Image:
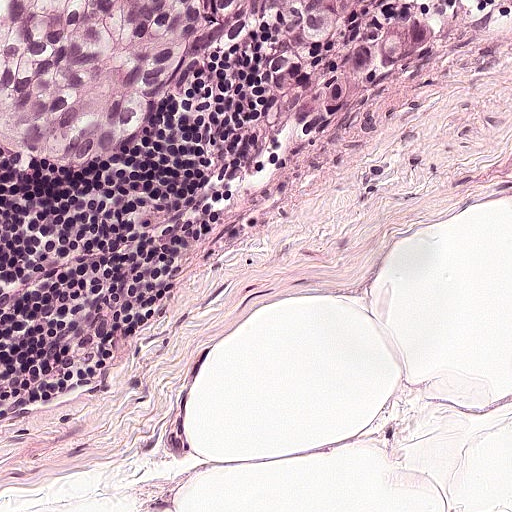
A 0.25-mm field of an H&E-stained sentinel lymph node from a breast-cancer patient (whole-slide image), shown at about 20×.
Question:
Is there metastatic carcinoma in this field?
Answer:
Yes.
One metastatic tumour region; its boundary, reduced to 13 corners and listed clockwise: (0, 0), (458, 0), (466, 20), (348, 132), (300, 136), (268, 126), (279, 67), (266, 26), (254, 19), (162, 120), (88, 167), (36, 176), (1, 158).
The annotated tumour makes up about 20% of the crop.